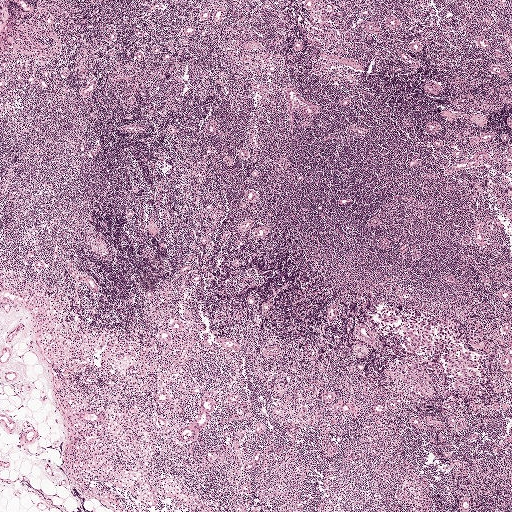
H&E-stained section of a sentinel lymph node (breast cancer), from a whole-slide image, viewed at about 2.5×: the field is about 2.0 mm across.
Question: Which parts of this field are metastatic tumour?
Answer: Boundaries of two metastatic tumour regions, simplified and listed clockwise, largest first: region 1: (383, 307), (402, 308), (410, 314), (443, 320), (458, 328), (464, 335), (461, 344), (488, 362), (490, 376), (488, 381), (483, 382), (480, 374), (472, 383), (458, 381), (448, 371), (444, 358), (438, 360), (424, 352), (416, 355), (405, 350), (402, 335), (385, 330), (378, 320), (376, 315); region 2: (413, 361), (435, 364), (440, 367), (439, 374), (436, 375), (427, 371), (410, 372), (408, 367).
The annotated tumour makes up under 5% of the crop.